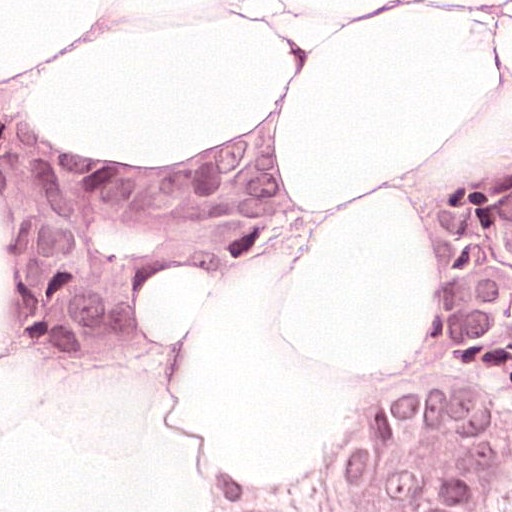
H&E-stained section of a sentinel lymph node (breast cancer), from a whole-slide image, viewed at about 40×: the field is about 0.12 mm across.
Boundaries of two metastatic tumour regions, simplified and listed clockwise, largest first: region 1: (488, 117), (511, 120), (511, 511), (190, 511), (274, 450), (318, 432), (329, 399), (385, 350), (422, 269), (429, 165); region 2: (274, 99), (302, 191), (251, 243), (174, 254), (170, 273), (207, 291), (140, 358), (22, 358), (11, 350), (11, 280), (0, 243), (0, 102), (55, 128), (174, 136), (225, 106).
About 40% of this field is tumour.